Question: 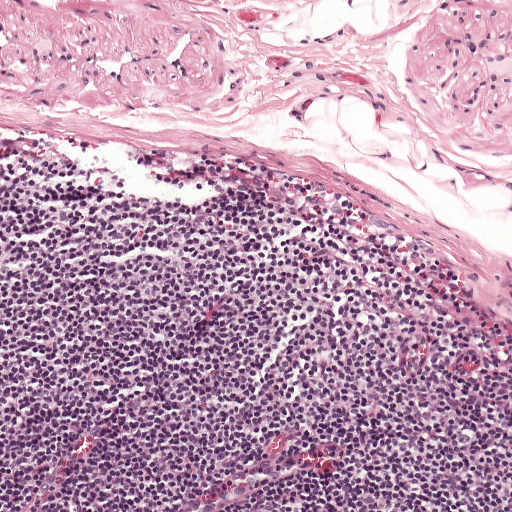
About what magnification does this crop show?

Choices:
 (A) about 20×
 (B) about 5×
 (C) about 10×
 (D) about 2.5×
 (E) about 40×

Answer: (C) about 10×
Lymph node section stained with H&E, from a whole-slide image of a breast-cancer sentinel node. Magnification about 10×, about 0.5 mm across the frame.